Image:
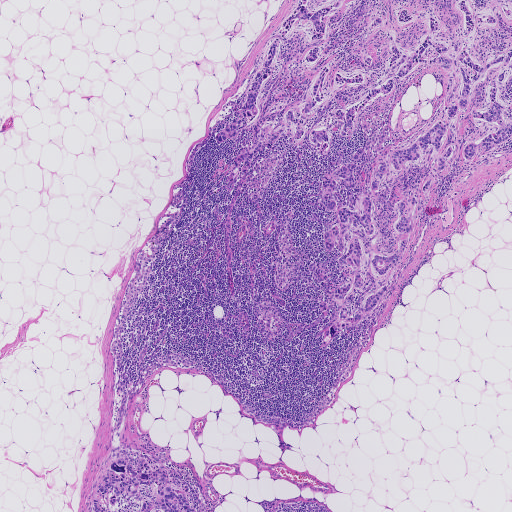
A 1.9-mm field of an H&E-stained sentinel lymph node from a breast-cancer patient (whole-slide image), shown at about 2.5×.
Question:
Describe where the metastatic carcinoma lies in this crop.
Answer:
Outlines of two tumour regions, largest first (closed clockwise paths, crop pixels): region 1: (299, 0), (511, 0), (511, 138), (461, 156), (401, 261), (380, 277), (369, 267), (348, 315), (387, 285), (380, 303), (322, 345), (342, 304), (329, 292), (353, 278), (338, 258), (348, 242), (324, 241), (336, 210), (319, 201), (324, 175), (365, 149), (355, 174), (368, 194), (378, 161), (437, 122), (461, 75), (448, 92), (448, 72), (418, 62), (349, 135), (329, 128), (324, 154), (290, 127), (230, 183), (258, 125), (225, 143), (216, 136); region 2: (137, 447), (149, 455), (154, 468), (162, 466), (165, 469), (170, 484), (184, 492), (196, 511), (94, 511), (92, 500), (101, 476), (119, 451).
About 20% of the image area is annotated as tumour.